This is a crop of a whole-slide image: an H&E-stained breast-cancer sentinel lymph node section at roughly 10× magnification (the crop spans about 0.46 mm).
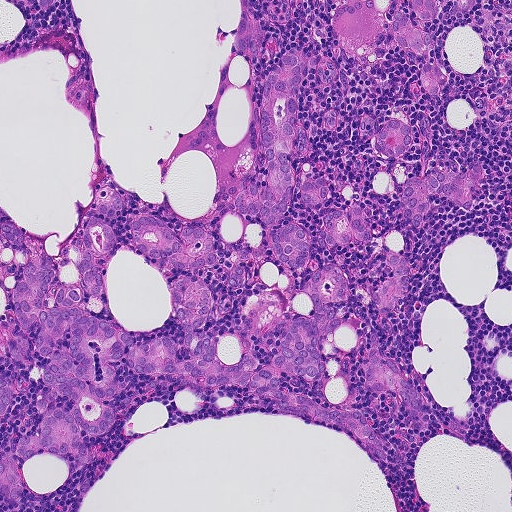
Outlines of five tumour regions, largest first (closed clockwise paths, crop pixels): region 1: (469, 164), (478, 164), (483, 174), (470, 212), (436, 196), (428, 200), (428, 221), (421, 227), (410, 227), (402, 220), (398, 211), (398, 200), (400, 189), (406, 180), (440, 170), (460, 170); region 2: (396, 0), (438, 0), (444, 9), (441, 19), (431, 22), (421, 20), (408, 9), (414, 18), (430, 32), (434, 42), (428, 63), (444, 76), (445, 86), (439, 94), (428, 94), (420, 88), (419, 67), (415, 58), (408, 51), (398, 48), (392, 39), (390, 18); region 3: (396, 119), (406, 123), (410, 132), (410, 142), (405, 152), (396, 157), (386, 157), (377, 151), (374, 141), (376, 130), (382, 122), (386, 120); region 4: (241, 12), (245, 18), (255, 22), (262, 40), (262, 50), (254, 56), (244, 56), (234, 52), (232, 42); region 5: (0, 378), (11, 386), (12, 396), (3, 426), (0, 430).
One more annotated tumour region covers about 20% of the frame and lies across most of its width and height.
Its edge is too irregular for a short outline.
The annotated tumour makes up about 25% of the crop.